A 0.25-mm field of an H&E-stained sentinel lymph node from a breast-cancer patient (whole-slide image), shown at about 20×.
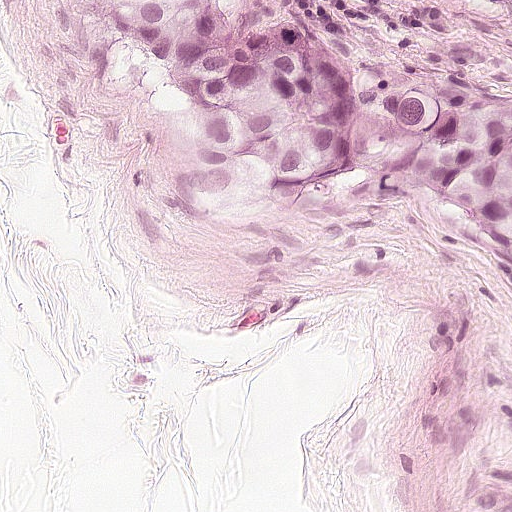
Question: Which parts of this field are metastatic tumour? Answer with the outline of each region, in pixels.
Answer: Tumour region outline (a closed clockwise path, crop pixels): (313, 0), (368, 64), (508, 104), (511, 244), (475, 230), (358, 215), (240, 152), (130, 112), (130, 101), (78, 60), (71, 2).
The annotated tumour makes up about 25% of the crop.